Question: 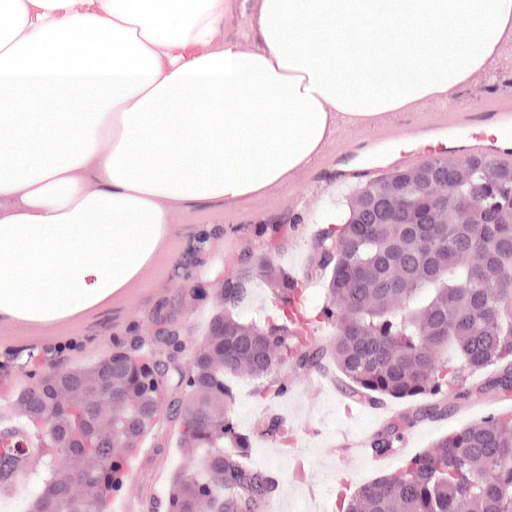
At roughly what magnification is this field shown?

Choices:
 (A) about 5×
 (B) about 20×
 (C) about 10×
 (D) about 2.5×
 (E) about 40×

Answer: (B) about 20×
Lymph node section stained with H&E, from a whole-slide image of a breast-cancer sentinel node. Magnification about 20×, about 0.25 mm across the frame.
The outlined metastatic tumour's edge, as a closed clockwise path of 7 points: (511, 124), (511, 511), (0, 511), (0, 380), (56, 360), (239, 250), (386, 134).
About 55% of the image area is annotated as tumour.